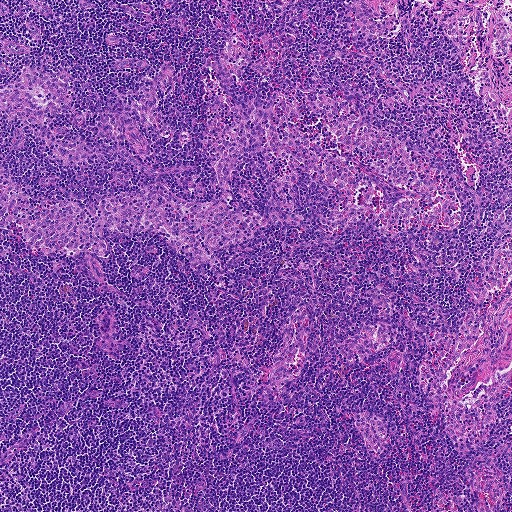
This is a crop of a whole-slide image: an H&E-stained breast-cancer sentinel lymph node section at roughly 5× magnification (the crop spans about 0.93 mm).
Question: Is any metastatic breast cancer visible in this crop?
Answer: No, this field holds no outlined metastasis.